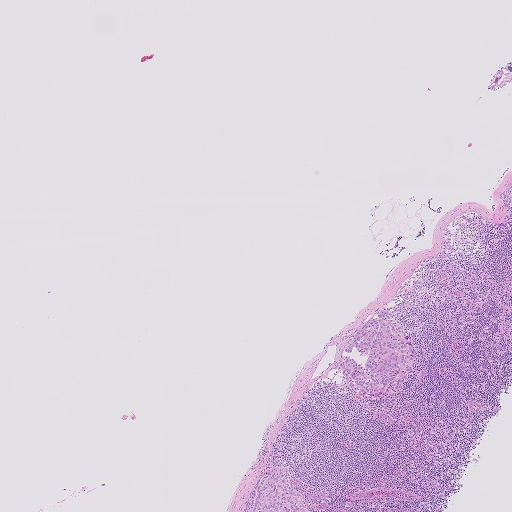
H&E-stained section of a sentinel lymph node (breast cancer), from a whole-slide image, viewed at about 2.5×: the field is about 2.0 mm across.
Two metastatic tumour regions, each outlined as a closed clockwise path in crop pixels (x, y), largest first: region 1: (389, 310), (391, 316), (404, 327), (412, 349), (410, 372), (400, 387), (380, 398), (351, 391), (342, 376), (343, 352), (348, 341), (373, 314); region 2: (268, 464), (279, 464), (286, 466), (302, 479), (305, 493), (305, 511), (240, 511), (252, 484), (264, 466).
Tumour covers about 5% of the frame.